Image:
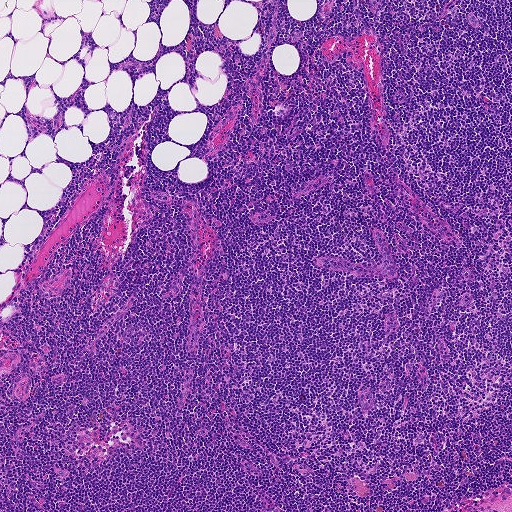
H&E-stained section of a sentinel lymph node (breast cancer), from a whole-slide image, viewed at about 5×: the field is about 0.93 mm across.
Question:
Is any metastatic breast cancer visible in this crop?
Answer:
No: no metastatic tumour is outlined anywhere in this field.